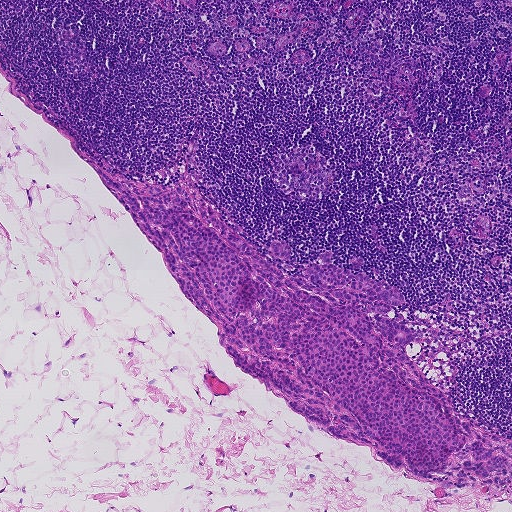
A 0.93-mm field of an H&E-stained sentinel lymph node from a breast-cancer patient (whole-slide image), shown at about 5×.
Question: Where is the metastatic tumour in this field? Give each region's outline as (x, y) pixel points.
Answer: Tumour region outline (a closed clockwise path, crop pixels): (71, 144), (108, 172), (187, 187), (269, 261), (287, 242), (290, 260), (270, 262), (285, 276), (329, 249), (330, 264), (351, 272), (361, 257), (354, 273), (405, 298), (392, 306), (417, 337), (408, 355), (456, 410), (510, 439), (511, 487), (446, 487), (308, 425), (240, 371).
The annotated tumour makes up about 20% of the crop.